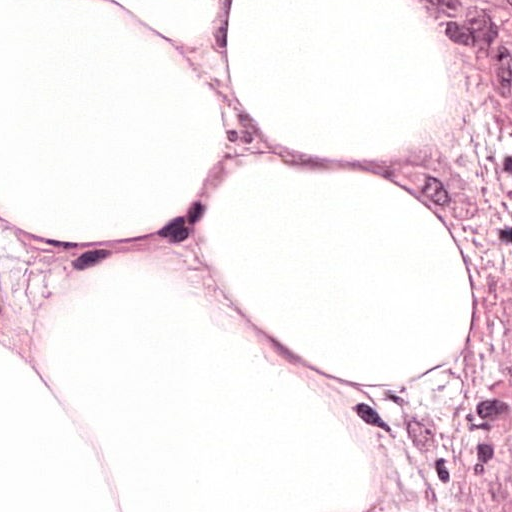
H&E-stained section of a sentinel lymph node (breast cancer), from a whole-slide image, viewed at about 40×: the field is about 0.12 mm across.
The outlined metastatic tumour's edge, as a closed clockwise path of 9 points: (377, 0), (511, 0), (511, 511), (338, 511), (338, 485), (286, 348), (303, 348), (400, 166), (406, 63).
Tumour covers about 30% of the frame.